This is a crop of a whole-slide image: an H&E-stained breast-cancer sentinel lymph node section at roughly 20× magnification (the crop spans about 0.25 mm).
Question: 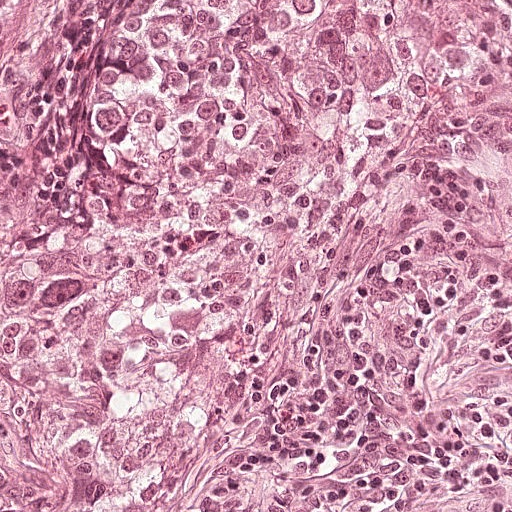
Roughly what share of this field is metastatic tumour?

Choices:
 (A) about 10% to 20%
 (B) about 50% or more
 (C) about 25% to 45%
 (D) about 5% or less
 (E) none: no tumour is outlined

Answer: (B) about 50% or more
About 60% of the field is tumour.
Metastatic tumour outline, simplified to 8 points and listed clockwise in crop pixels (x, y): (0, 0), (511, 0), (511, 78), (502, 91), (317, 180), (266, 274), (169, 511), (0, 511).